Question: 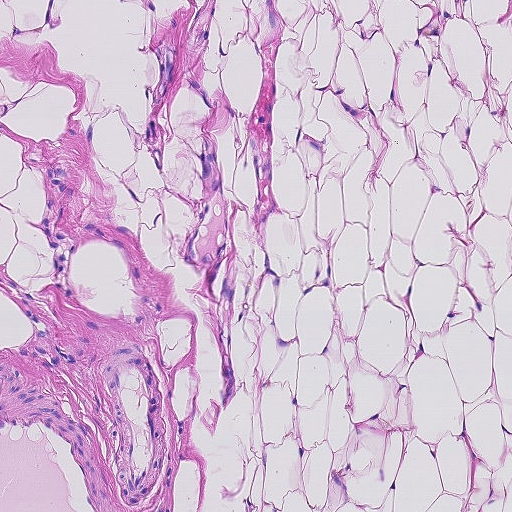
H&E-stained section of a sentinel lymph node (breast cancer), from a whole-slide image, viewed at about 10×: the field is about 0.46 mm across.
Estimate the proportion of this field that is metastatic tumour.

Choices:
 (A) about 5% or less
 (B) about 50% or more
 (C) about 25% to 45%
 (D) about 10% to 20%
 (E) none: no tumour is outlined

Answer: (E) none: no tumour is outlined
No metastatic tumour is outlined in this field.